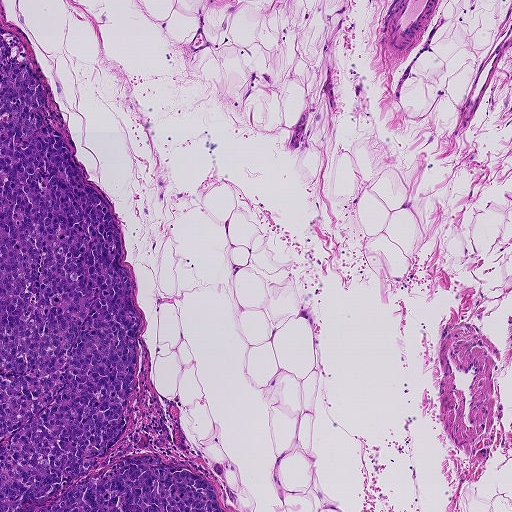
H&E-stained section of a sentinel lymph node (breast cancer), from a whole-slide image, viewed at about 5×: the field is about 0.93 mm across.
The outlined metastatic tumour's edge, as a closed clockwise path of 13 points: (10, 63), (39, 76), (49, 117), (81, 179), (112, 201), (141, 317), (129, 424), (89, 474), (158, 455), (214, 481), (226, 510), (0, 511), (0, 83).
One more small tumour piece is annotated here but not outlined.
About 20% of the image area is annotated as tumour.